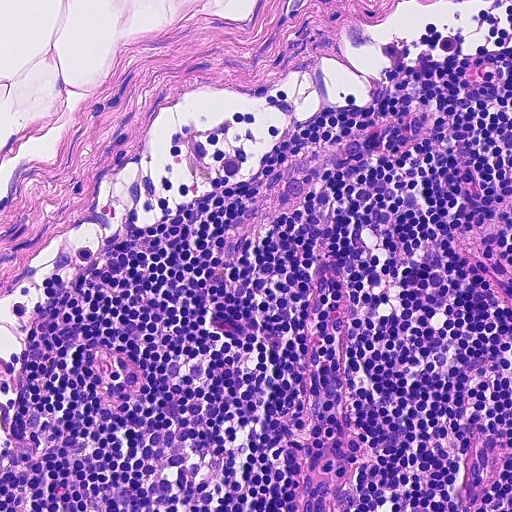
H&E-stained section of a sentinel lymph node (breast cancer), from a whole-slide image, viewed at about 20×: the field is about 0.23 mm across.